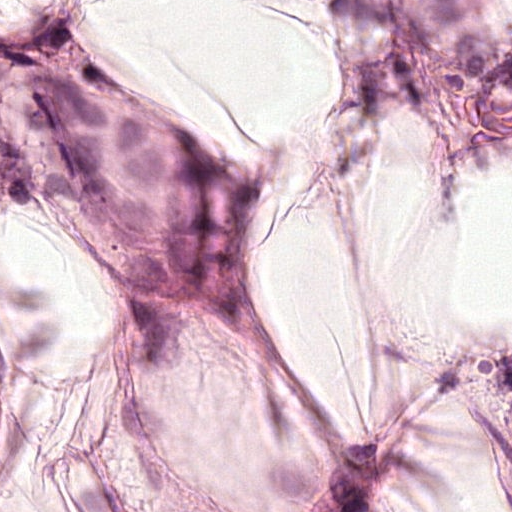
This is a crop of a whole-slide image: an H&E-stained breast-cancer sentinel lymph node section at roughly 40× magnification (the crop spans about 0.12 mm).
Metastatic tumour outline, simplified to 14 points and listed clockwise in crop pixels (x, y): (0, 65), (147, 98), (181, 124), (206, 124), (210, 146), (258, 183), (268, 250), (221, 332), (206, 428), (169, 469), (132, 458), (106, 283), (66, 217), (0, 163).
Tumour covers about 20% of the frame.